Image:
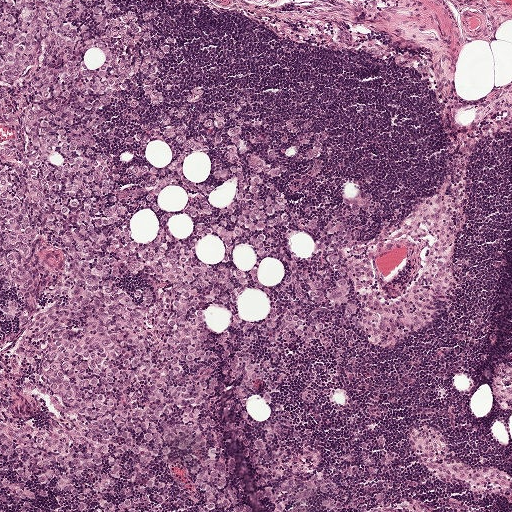
A 1-mm field of an H&E-stained sentinel lymph node from a breast-cancer patient (whole-slide image), shown at about 5×.
Question:
Does this lymph node field contain metastatic tumour?
Answer:
Yes.
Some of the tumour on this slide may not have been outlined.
Tumour region outline (a closed clockwise path, crop pixels): (0, 0), (125, 0), (151, 22), (173, 95), (236, 126), (290, 203), (350, 241), (348, 319), (240, 408), (261, 423), (291, 420), (314, 448), (324, 511), (272, 511), (237, 421), (241, 344), (216, 305), (204, 334), (242, 511), (152, 511), (138, 499), (0, 511).
The outline encloses 14 non-tumour holes totalling about 5% of the region's area.
About 50% of the image area is annotated as tumour.